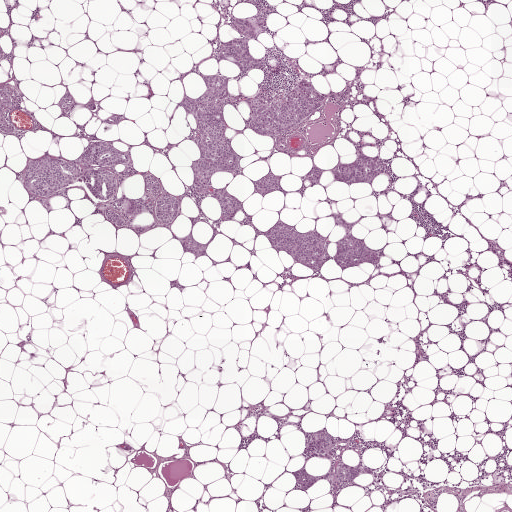
H&E-stained section of a sentinel lymph node (breast cancer), from a whole-slide image, viewed at about 2.5×: the field is about 2.0 mm across.
Outlines of the eight largest metastatic tumour regions, each a closed clockwise path in crop pixels (x, y), largest first: region 1: (100, 141), (129, 155), (129, 160), (115, 167), (93, 167), (114, 173), (118, 177), (116, 192), (108, 199), (92, 195), (88, 185), (81, 178), (46, 195), (30, 195), (23, 187), (26, 165), (45, 156), (71, 163), (80, 169), (85, 167), (85, 162), (82, 158), (83, 153), (90, 144); region 2: (220, 75), (228, 81), (228, 96), (222, 99), (224, 137), (238, 158), (237, 166), (213, 172), (209, 179), (211, 188), (196, 190), (191, 189), (195, 160), (207, 160), (199, 148), (202, 139), (196, 110), (187, 114), (179, 104), (185, 96), (194, 100), (206, 94), (202, 76); region 3: (335, 217), (341, 217), (350, 225), (353, 236), (377, 251), (379, 263), (346, 269), (333, 259), (320, 270), (303, 266), (285, 252), (274, 249), (267, 234), (280, 222), (293, 227), (295, 232), (313, 230), (328, 238), (329, 255), (334, 256), (347, 230); region 4: (300, 80), (304, 80), (310, 83), (313, 89), (324, 97), (321, 105), (299, 125), (289, 129), (279, 137), (272, 137), (256, 133), (250, 125), (251, 102), (260, 100), (263, 102), (265, 108), (271, 109), (276, 104), (285, 102), (287, 96); region 5: (326, 429), (333, 438), (345, 440), (360, 451), (344, 450), (343, 462), (355, 466), (367, 463), (373, 472), (361, 473), (350, 486), (333, 490), (328, 474), (334, 464), (326, 456), (314, 456), (304, 464), (305, 469), (318, 480), (306, 492), (295, 488), (293, 476), (312, 454), (306, 437); region 6: (238, 17), (245, 20), (259, 17), (265, 20), (262, 25), (265, 31), (250, 39), (248, 42), (249, 56), (265, 62), (262, 69), (259, 71), (253, 69), (243, 71), (232, 58), (219, 60), (217, 57), (226, 42), (244, 39), (244, 35), (234, 26), (234, 22); region 7: (359, 153), (370, 157), (376, 157), (383, 170), (383, 173), (372, 182), (347, 184), (336, 180), (329, 170), (336, 164), (351, 162); region 8: (168, 194), (178, 198), (180, 203), (177, 218), (168, 223), (158, 221), (155, 211), (156, 200), (160, 196).
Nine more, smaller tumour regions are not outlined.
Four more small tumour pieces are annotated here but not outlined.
About 10% of the image area is annotated as tumour.